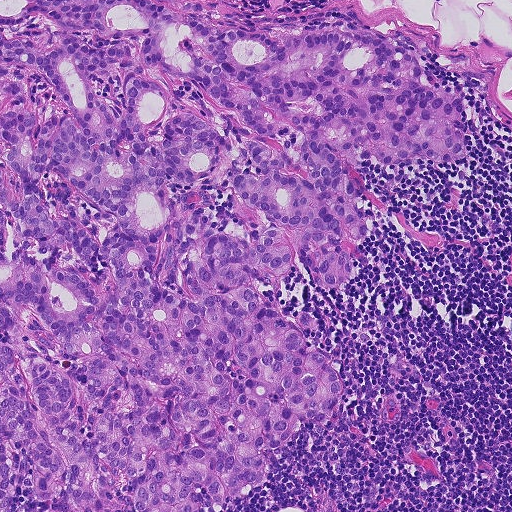
Lymph node section stained with H&E, from a whole-slide image of a breast-cancer sentinel node. Magnification about 10×, about 0.46 mm across the frame.
The outlined metastatic tumour's edge, as a closed clockwise path of 23 points: (0, 0), (383, 37), (451, 90), (458, 162), (356, 151), (376, 235), (351, 287), (310, 286), (297, 255), (283, 285), (254, 279), (321, 315), (304, 344), (344, 385), (328, 422), (266, 454), (265, 486), (223, 511), (79, 511), (68, 488), (36, 496), (30, 464), (0, 511).
Tumour covers about 65% of the frame.